This is a crop of a whole-slide image: an H&E-stained breast-cancer sentinel lymph node section at roughly 2.5× magnification (the crop spans about 2.0 mm).
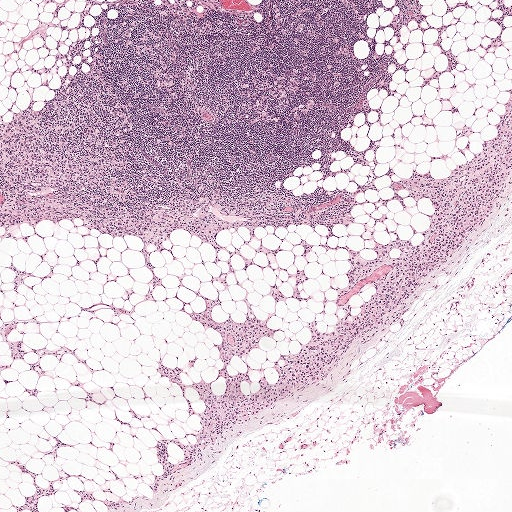
Outlines of six tumour regions, largest first (closed clockwise paths, crop pixels): region 1: (8, 458), (24, 462), (30, 470), (36, 471), (39, 473), (39, 475), (34, 481), (34, 484), (35, 486), (40, 486), (46, 485), (47, 483), (48, 478), (53, 487), (53, 492), (52, 493), (44, 495), (36, 499), (36, 502), (38, 506), (41, 511), (32, 511), (26, 508), (22, 507), (18, 511), (15, 511), (14, 509), (12, 506), (13, 504), (22, 504), (24, 500), (25, 497), (31, 494), (33, 491), (30, 475), (27, 472), (22, 471), (7, 461); region 2: (283, 267), (294, 272), (296, 268), (301, 268), (304, 267), (303, 272), (307, 277), (298, 283), (298, 290), (300, 293), (303, 295), (311, 295), (310, 299), (306, 302), (298, 302), (295, 297), (292, 297), (284, 301), (279, 300), (278, 303), (274, 303), (267, 292), (270, 286), (273, 283), (277, 283), (281, 292), (291, 294), (291, 286), (293, 284), (294, 280), (293, 278), (284, 274); region 3: (11, 320), (16, 322), (15, 327), (8, 332), (8, 338), (21, 340), (21, 349), (24, 351), (22, 359), (19, 360), (12, 360), (7, 344), (0, 336), (0, 324); region 4: (82, 488), (85, 490), (90, 491), (94, 496), (97, 498), (109, 498), (114, 500), (117, 504), (117, 508), (116, 508), (103, 504), (95, 499), (92, 499), (80, 503), (79, 505), (78, 509), (70, 508), (67, 509), (67, 511), (64, 511), (62, 508), (62, 505), (66, 506), (70, 506), (75, 505), (79, 502), (79, 497), (74, 490), (81, 489); region 5: (33, 360), (37, 362), (45, 371), (44, 374), (40, 375), (29, 368), (27, 363); region 6: (23, 388), (36, 388), (38, 389), (38, 393), (35, 396), (27, 393).
One more annotated tumour region covers about 25% of the frame and lies across most of its width and height.
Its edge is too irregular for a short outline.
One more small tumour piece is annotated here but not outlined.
About 25% of this field is tumour.